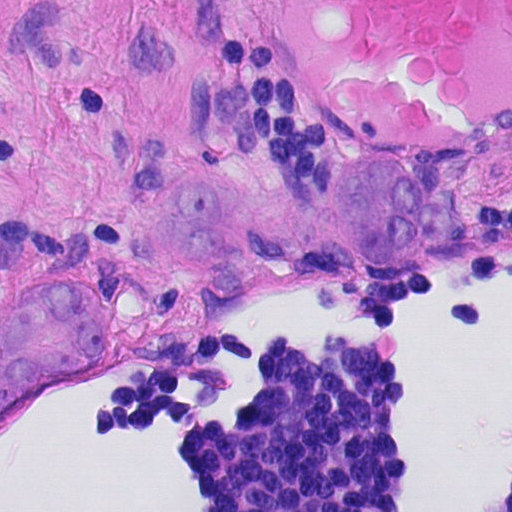
A 0.12-mm field of an H&E-stained sentinel lymph node from a breast-cancer patient (whole-slide image), shown at about 40×.
Tumour region outline (a closed clockwise path, crop pixels): (383, 146), (436, 171), (463, 222), (427, 269), (367, 269), (316, 242), (259, 248), (206, 275), (137, 275), (86, 379), (29, 399), (0, 421), (0, 301), (37, 274), (96, 266), (136, 224), (162, 171), (222, 174), (276, 194).
Tumour covers about 15% of the frame.